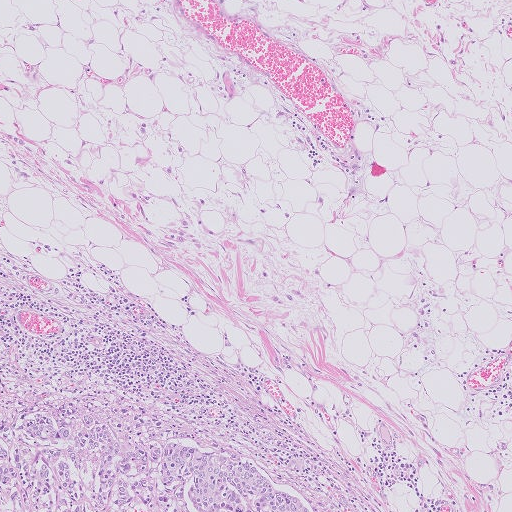
Lymph node section stained with H&E, from a whole-slide image of a breast-cancer sentinel node. Magnification about 5×, about 1.0 mm across the frame.
The outlined metastatic tumour's edge, as a closed clockwise path of 8 points: (47, 394), (135, 401), (164, 415), (191, 441), (242, 454), (317, 511), (0, 511), (0, 420).
About 10% of the image area is annotated as tumour.